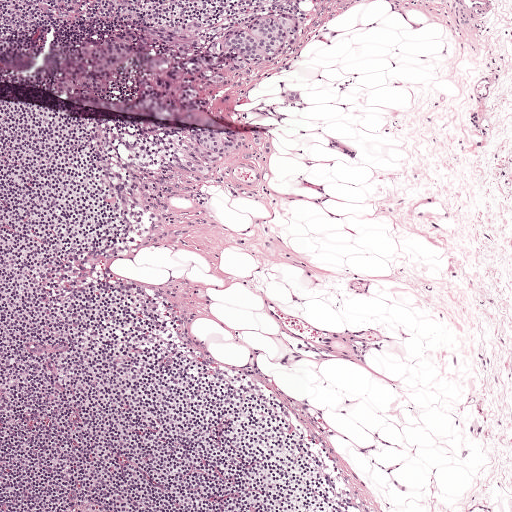
A 1-mm field of an H&E-stained sentinel lymph node from a breast-cancer patient (whole-slide image), shown at about 5×.
Outlines of five tumour regions, largest first (closed clockwise paths, crop pixels): region 1: (201, 21), (199, 48), (182, 52), (164, 43), (148, 47), (126, 59), (104, 98), (59, 96), (48, 89), (53, 66), (69, 51), (128, 28); region 2: (282, 12), (294, 17), (290, 45), (283, 54), (240, 80), (211, 87), (200, 83), (196, 70), (202, 56), (229, 26), (269, 14); region 3: (203, 126), (220, 126), (265, 137), (262, 150), (247, 146), (209, 182), (185, 177), (168, 161); region 4: (290, 87), (306, 93), (303, 108), (288, 106), (283, 98); region 5: (188, 87), (201, 90), (201, 98), (191, 102), (181, 103), (176, 99), (178, 90).
About 5% of this field is tumour.